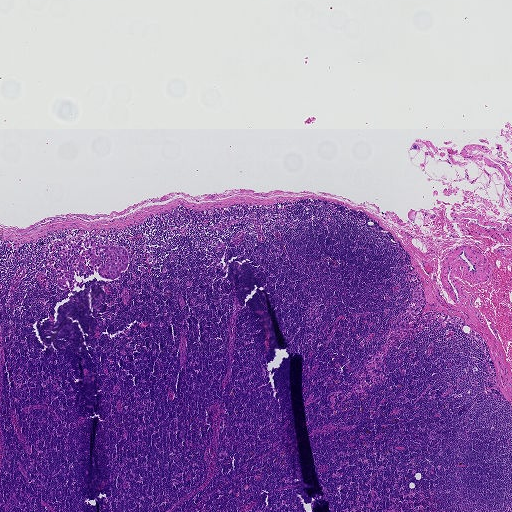
Lymph node section stained with H&E, from a whole-slide image of a breast-cancer sentinel node. Magnification about 2.5×, about 1.9 mm across the frame.
The outlined metastatic tumour's edge, as a closed clockwise path of 24 points: (90, 242), (93, 242), (97, 246), (110, 245), (125, 248), (127, 266), (119, 276), (114, 280), (98, 275), (95, 271), (74, 271), (77, 281), (82, 282), (80, 287), (68, 289), (59, 287), (56, 282), (62, 261), (61, 255), (66, 258), (67, 270), (80, 253), (76, 246), (91, 246).
Under 5% of this field is tumour.